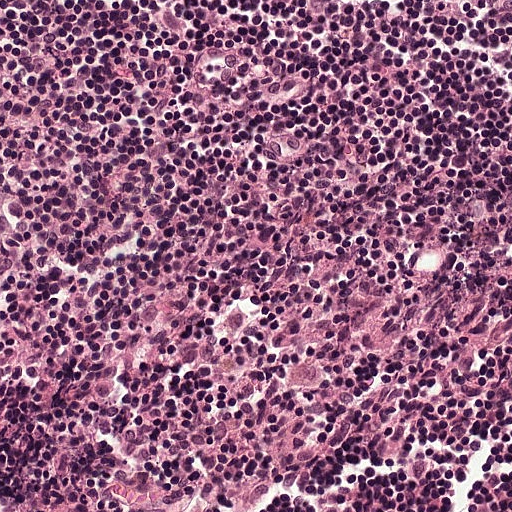
H&E-stained section of a sentinel lymph node (breast cancer), from a whole-slide image, viewed at about 20×: the field is about 0.25 mm across.
Question: Is any metastatic breast cancer visible in this crop?
Answer: No: no metastatic tumour is outlined anywhere in this field.